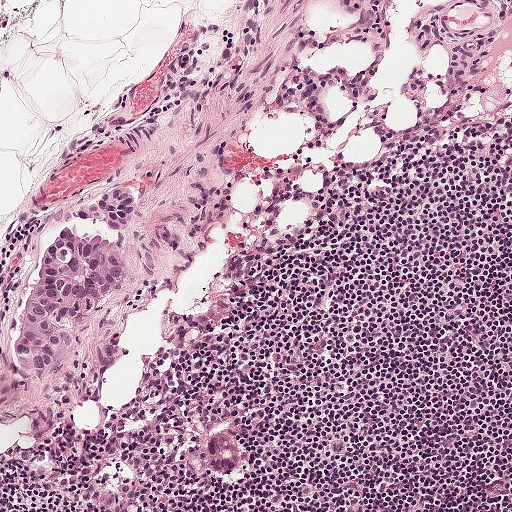
H&E-stained section of a sentinel lymph node (breast cancer), from a whole-slide image, viewed at about 10×: the field is about 0.5 mm across.
Question: Outline the metastatic carcinoma in this image, as closed paths of (x, y) pixel coordinates.
Answer: Metastatic tumour outline, simplified to 14 points and listed clockwise in crop pixels (x, y): (130, 182), (139, 184), (133, 229), (137, 267), (128, 292), (87, 325), (66, 365), (52, 368), (48, 376), (18, 373), (14, 356), (24, 308), (55, 222), (107, 188).
The annotated tumour makes up about 5% of the crop.

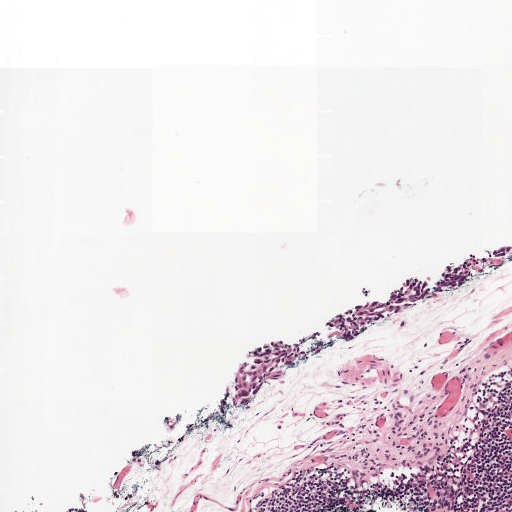
H&E-stained section of a sentinel lymph node (breast cancer), from a whole-slide image, viewed at about 5×: the field is about 1 mm across.
Question: Outline the metastatic carcinoma in this image, as closed paths of (x, y) pixel coordinates.
Answer: Boundaries of two metastatic tumour regions, simplified and listed clockwise, largest first: region 1: (457, 261), (473, 264), (467, 283), (381, 322), (357, 339), (343, 340), (275, 380), (255, 401), (203, 421), (232, 370), (256, 344), (407, 277); region 2: (498, 246), (511, 247), (511, 252), (508, 255), (497, 257), (489, 252).
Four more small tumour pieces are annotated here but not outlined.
Tumour covers about 5% of the frame.

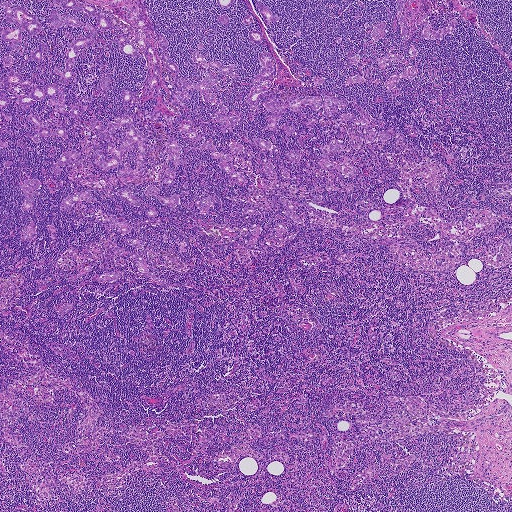
A 1.9-mm field of an H&E-stained sentinel lymph node from a breast-cancer patient (whole-slide image), shown at about 2.5×.
Question: Outline the metastatic carcinoma in this image, as closed paths of (x, y) pixel coordinates.
Answer: Outlines of the eight largest metastatic tumour regions, each a closed clockwise path in crop pixels (x, y), largest first: region 1: (268, 52), (273, 57), (275, 74), (274, 78), (264, 81), (263, 84), (268, 89), (263, 99), (264, 100), (272, 96), (276, 96), (279, 102), (286, 102), (307, 96), (321, 97), (322, 94), (342, 101), (347, 106), (328, 116), (324, 114), (322, 107), (316, 110), (306, 106), (298, 113), (289, 109), (281, 115), (277, 132), (267, 129), (265, 118), (275, 114), (265, 109), (262, 100), (256, 109), (250, 109), (246, 99), (253, 87), (254, 76), (261, 69), (259, 56), (261, 53); region 2: (123, 113), (147, 137), (144, 174), (124, 177), (116, 174), (124, 167), (136, 168), (135, 145), (122, 153), (122, 162), (115, 167), (104, 170), (96, 165), (95, 150), (100, 150), (105, 161), (114, 152), (107, 152), (107, 141), (91, 128), (90, 119), (95, 117), (100, 125), (106, 126); region 3: (132, 0), (142, 0), (155, 39), (158, 32), (164, 35), (168, 53), (179, 70), (174, 74), (167, 70), (156, 43), (161, 78), (154, 90), (150, 91), (146, 86), (150, 73), (146, 59), (135, 38), (134, 27), (126, 20), (127, 13), (120, 9), (126, 3), (133, 6); region 4: (52, 0), (75, 0), (76, 3), (91, 5), (98, 13), (110, 19), (112, 26), (106, 29), (96, 28), (96, 35), (93, 42), (77, 50), (77, 58), (71, 69), (76, 74), (75, 78), (66, 85), (59, 82), (60, 76), (54, 72), (55, 68), (64, 70), (65, 56), (70, 42), (87, 36), (89, 33), (80, 26), (66, 24), (57, 28), (53, 26), (50, 12), (53, 10), (61, 17), (67, 14), (95, 27), (97, 18), (83, 10), (65, 8); region 5: (12, 0), (10, 2), (12, 9), (22, 7), (27, 13), (34, 15), (41, 31), (32, 35), (29, 35), (24, 30), (21, 35), (22, 46), (9, 49), (7, 46), (10, 45), (8, 41), (2, 38), (2, 27), (9, 30), (16, 28), (16, 24), (5, 22), (3, 9), (0, 8), (0, 3); region 6: (52, 83), (64, 86), (65, 101), (67, 106), (76, 103), (89, 109), (76, 119), (71, 117), (70, 109), (68, 107), (66, 108), (65, 114), (62, 115), (52, 107), (47, 105), (46, 102), (51, 96), (45, 97), (21, 109), (19, 100), (20, 97), (31, 92), (34, 86), (39, 86), (44, 89), (46, 84); region 7: (205, 72), (217, 80), (218, 83), (215, 84), (217, 86), (206, 91), (212, 93), (215, 98), (218, 98), (219, 104), (228, 109), (228, 112), (226, 114), (233, 113), (234, 110), (239, 113), (237, 122), (227, 132), (224, 133), (220, 125), (211, 117), (214, 112), (221, 111), (216, 104), (205, 100), (199, 90), (192, 86), (193, 83), (202, 80), (205, 75); region 8: (396, 0), (406, 0), (402, 11), (403, 14), (414, 18), (422, 17), (424, 14), (426, 15), (424, 21), (429, 24), (432, 29), (434, 30), (442, 28), (450, 20), (453, 19), (456, 21), (457, 24), (451, 30), (439, 38), (434, 39), (425, 38), (423, 36), (422, 25), (414, 20), (408, 20), (407, 23), (408, 26), (411, 27), (409, 36), (408, 39), (402, 39), (400, 36), (401, 28), (396, 11).
Region 2 encloses a non-tumour hole of about 10% of its area.
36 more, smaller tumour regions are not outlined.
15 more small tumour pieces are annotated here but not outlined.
About 10% of this field is tumour.

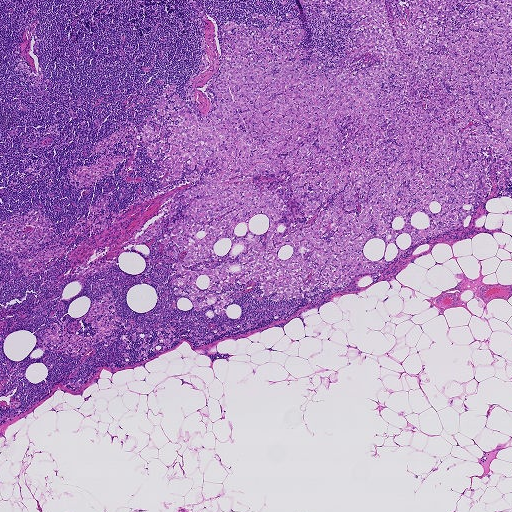
A 1.9-mm field of an H&E-stained sentinel lymph node from a breast-cancer patient (whole-slide image), shown at about 2.5×.
Question: Outline the metastatic carcinoma in this image, as closed paths of (x, y) pixel coordinates.
Answer: Tumour region outline (a closed clockwise path, crop pixels): (299, 0), (385, 0), (403, 27), (410, 0), (511, 0), (511, 182), (289, 299), (174, 292), (157, 240), (218, 168), (161, 182), (163, 87), (214, 111), (228, 22), (292, 22), (322, 71), (363, 46).
The annotated tumour makes up about 30% of the crop.